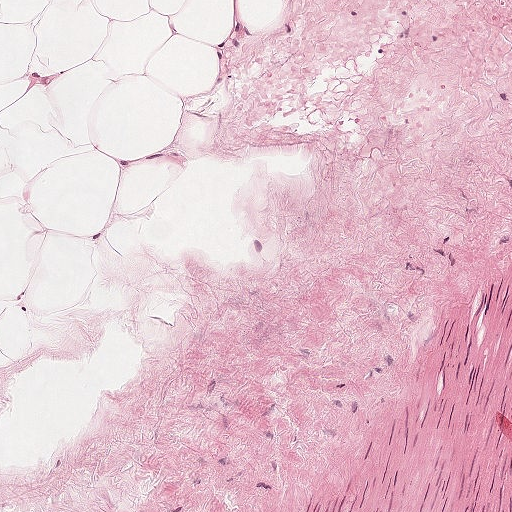
A 0.5-mm field of an H&E-stained sentinel lymph node from a breast-cancer patient (whole-slide image), shown at about 10×.